Question: 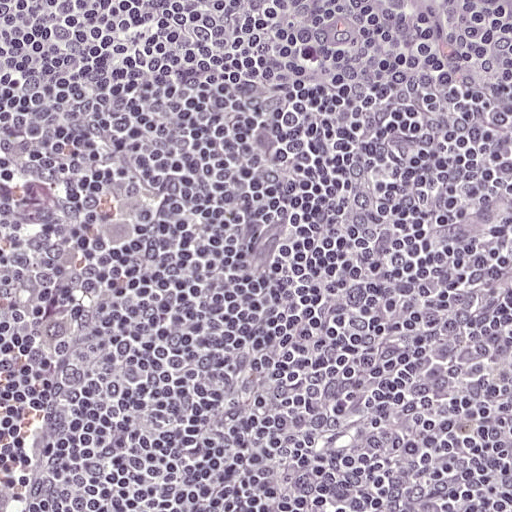
Which magnification is this H&E lymph node field most likely shown at?

Choices:
 (A) about 2.5×
 (B) about 20×
 (C) about 10×
 (D) about 40×
 (E) about 5×

Answer: (B) about 20×
A 0.25-mm field of an H&E-stained sentinel lymph node from a breast-cancer patient (whole-slide image), shown at about 20×.